Lymph node section stained with H&E, from a whole-slide image of a breast-cancer sentinel node. Magnification about 2.5×, about 2.0 mm across the frame.
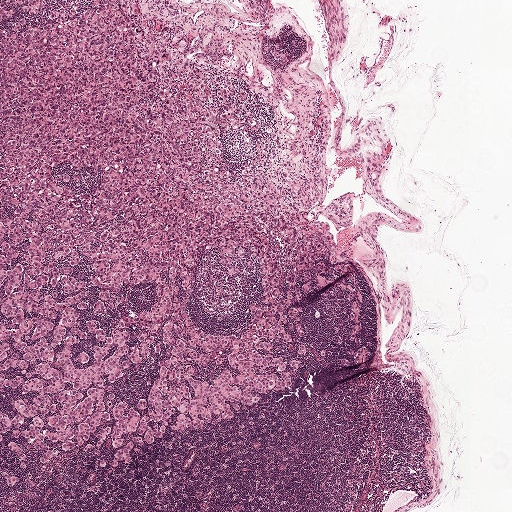
The outlined metastatic tumour's edge, as a closed clockwise path of 19 points: (0, 0), (142, 0), (275, 90), (303, 203), (334, 231), (333, 258), (358, 273), (366, 359), (352, 361), (344, 293), (324, 288), (302, 299), (310, 364), (256, 412), (154, 444), (132, 465), (93, 471), (79, 457), (7, 488).
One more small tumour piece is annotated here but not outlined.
About 50% of this field is tumour.